This is a crop of a whole-slide image: an H&E-stained breast-cancer sentinel lymph node section at roughly 20× magnification (the crop spans about 0.25 mm).
Question: 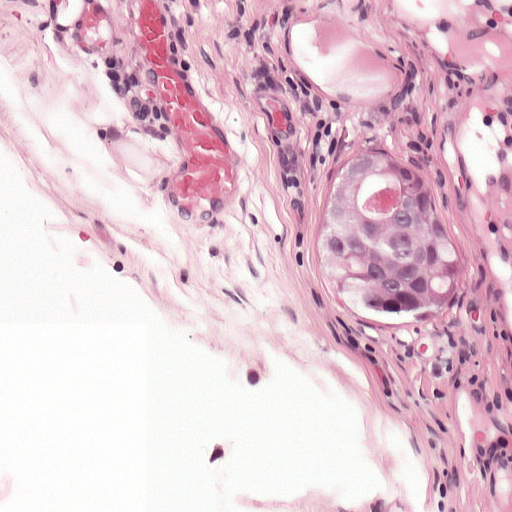
What fraction of the image area is metastatic tumour?

Choices:
 (A) about 10% to 20%
 (B) none: no tumour is outlined
 (C) about 5% or less
 (D) about 25% to 45%
 (E) about 50% or more

Answer: (A) about 10% to 20%
About 10% of the field is tumour.
Metastatic tumour outline, simplified to 8 points and listed clockwise in crop pixels (x, y): (366, 144), (390, 148), (458, 182), (478, 256), (438, 320), (362, 335), (309, 280), (316, 203).